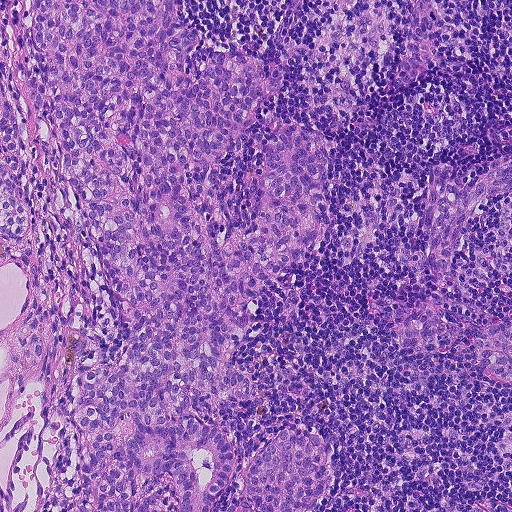
This is a crop of a whole-slide image: an H&E-stained breast-cancer sentinel lymph node section at roughly 10× magnification (the crop spans about 0.46 mm).
Question: Does this lymph node field contain metastatic tumour?
Answer: Yes.
Tumour region outline (a closed clockwise path, crop pixels): (176, 0), (178, 29), (205, 35), (197, 52), (276, 62), (277, 94), (215, 166), (238, 236), (255, 227), (278, 115), (330, 136), (320, 228), (291, 278), (244, 305), (258, 318), (239, 368), (256, 394), (219, 418), (240, 466), (283, 428), (323, 438), (330, 491), (307, 511), (246, 511), (239, 472), (212, 511), (58, 511), (79, 468), (72, 393), (123, 318), (46, 127), (15, 129), (36, 219), (28, 236), (0, 237), (0, 105), (3, 90), (28, 117), (16, 61), (33, 6).
About 40% of this field is tumour.